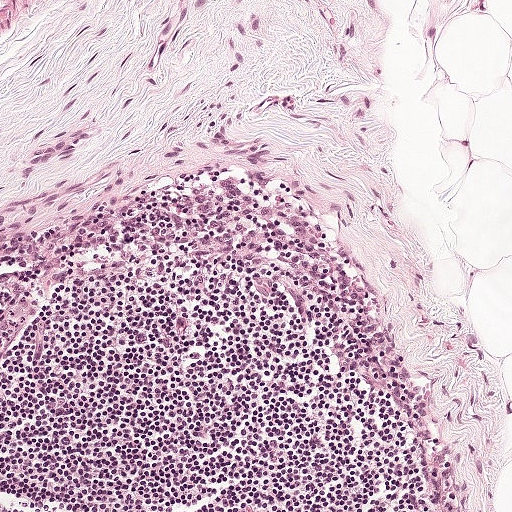
This is a crop of a whole-slide image: an H&E-stained breast-cancer sentinel lymph node section at roughly 10× magnification (the crop spans about 0.5 mm).
Question: Is any metastatic breast cancer visible in this crop?
Answer: No. No metastatic tumour is outlined in this field.